Image:
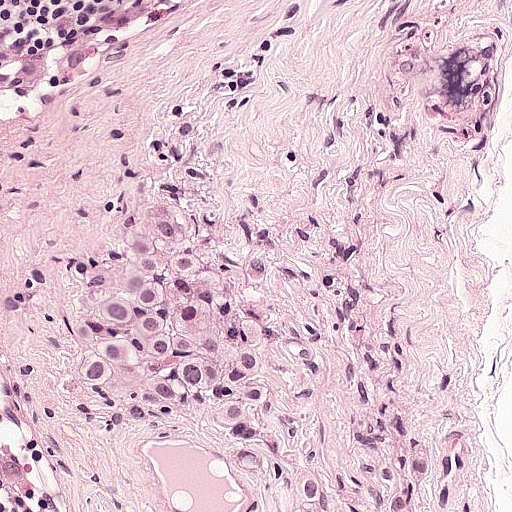
Lymph node section stained with H&E, from a whole-slide image of a breast-cancer sentinel node. Magnification about 20×, about 0.25 mm across the frame.
Question:
Describe where the metastatic carcinoma lies in this crop.
Answer:
Metastatic tumour outline, simplified to 15 points and listed clockwise in crop pixels (x, y): (143, 202), (212, 220), (252, 258), (292, 332), (340, 370), (402, 366), (443, 388), (471, 450), (475, 511), (258, 511), (221, 457), (162, 426), (57, 396), (77, 276), (116, 218).
About 30% of this field is tumour.